Question: 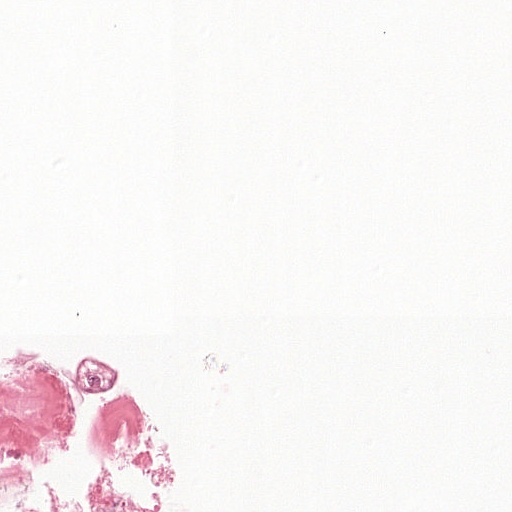
Lymph node section stained with H&E, from a whole-slide image of a breast-cancer sentinel node. Magnification about 20×, about 0.25 mm across the frame.
Roughly what share of this field is metastatic tumour?

Choices:
 (A) about 50% or more
 (B) about 5% or less
 (C) about 10% to 20%
 (D) none: no tumour is outlined
 (E) about 25% to 45%

Answer: (B) about 5% or less
One metastatic tumour region; its boundary, reduced to 6 corners and listed clockwise: (0, 481), (22, 482), (26, 488), (24, 500), (18, 510), (0, 511).
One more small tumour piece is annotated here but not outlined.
Under 5% of the field is tumour.